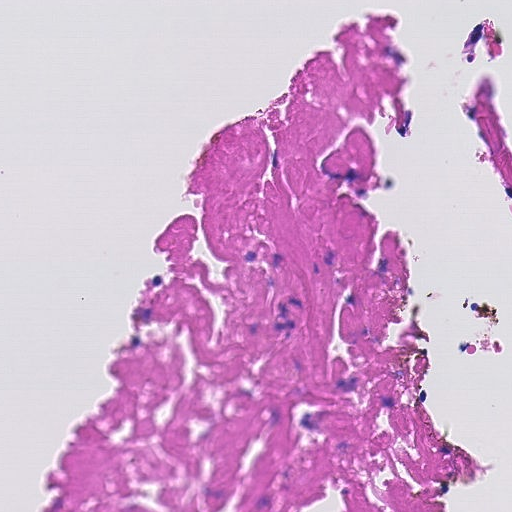
This is a crop of a whole-slide image: an H&E-stained breast-cancer sentinel lymph node section at roughly 20× magnification (the crop spans about 0.23 mm).
Question: Does this lymph node field contain metastatic tumour?
Answer: No. No metastatic tumour is outlined in this field.